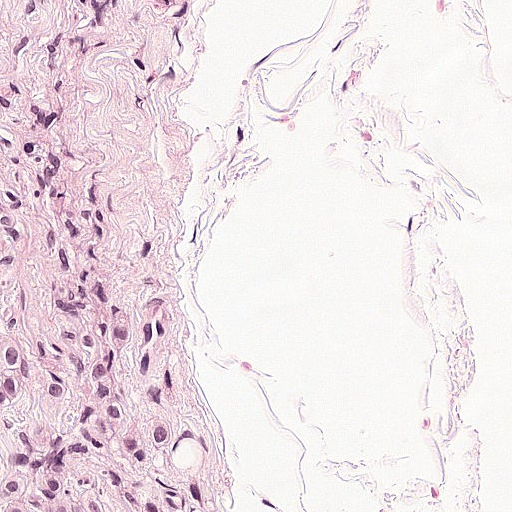
Lymph node section stained with H&E, from a whole-slide image of a breast-cancer sentinel node. Magnification about 20×, about 0.25 mm across the frame.
Question: Which parts of this field are metastatic tumour? Answer with the outline of each region, in pixels.
Answer: Metastatic tumour outline, simplified to 8 points and listed clockwise in crop pixels (x, y): (0, 207), (41, 236), (114, 236), (155, 268), (176, 343), (172, 450), (226, 510), (0, 511).
Tumour covers about 20% of the frame.

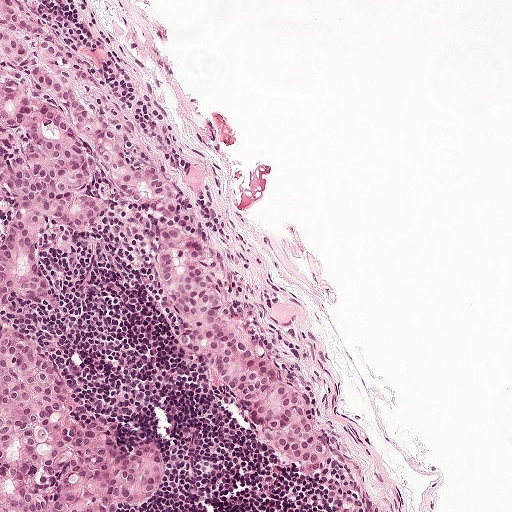
Lymph node section stained with H&E, from a whole-slide image of a breast-cancer sentinel node. Magnification about 10×, about 0.5 mm across the frame.
Question: Which parts of this field are metastatic tumour? Answer with the outline of each region, in pixels.
Answer: One metastatic tumour region; its boundary, reduced to 23 corners and listed clockwise: (0, 0), (28, 0), (93, 62), (169, 179), (216, 196), (223, 259), (330, 443), (329, 472), (312, 476), (250, 432), (158, 296), (153, 222), (120, 202), (74, 236), (51, 232), (43, 275), (56, 286), (17, 317), (88, 419), (162, 454), (163, 490), (125, 511), (0, 511).
Tumour covers about 25% of the frame.

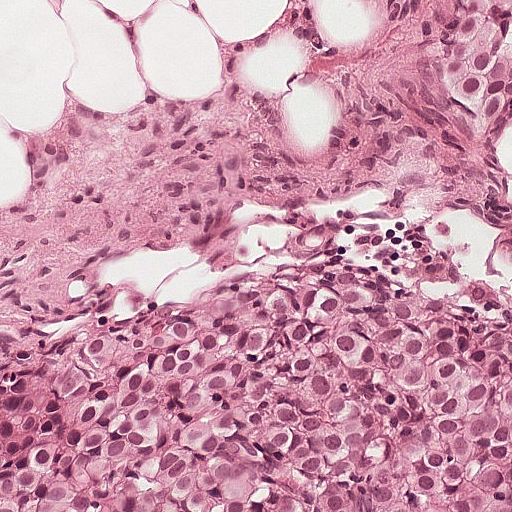
Lymph node section stained with H&E, from a whole-slide image of a breast-cancer sentinel node. Magnification about 20×, about 0.25 mm across the frame.
Question: Which parts of this field are metastatic tumour? Answer with the outline of each region, in pixels.
Answer: Boundaries of two metastatic tumour regions, simplified and listed clockwise, largest first: region 1: (288, 268), (511, 326), (511, 511), (0, 511), (0, 313), (159, 307), (255, 270); region 2: (511, 0), (511, 132), (493, 132), (442, 110), (428, 79), (429, 1).
The annotated tumour makes up about 45% of the crop.

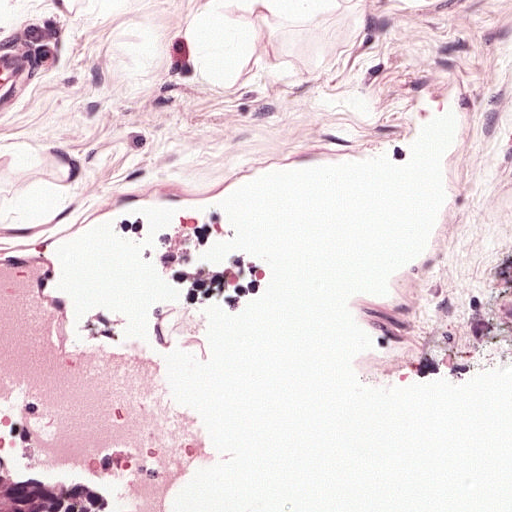
H&E-stained section of a sentinel lymph node (breast cancer), from a whole-slide image, viewed at about 20×: the field is about 0.25 mm across.
Question: Which parts of this field are metastatic tumour? Answer with the outline of each region, in pixels.
Answer: Boundaries of two metastatic tumour regions, simplified and listed clockwise, largest first: region 1: (0, 391), (58, 394), (83, 436), (118, 450), (114, 511), (0, 511); region 2: (214, 254), (250, 256), (271, 277), (258, 304), (220, 316), (183, 304), (170, 272), (187, 262).
The annotated tumour makes up about 5% of the crop.